Image:
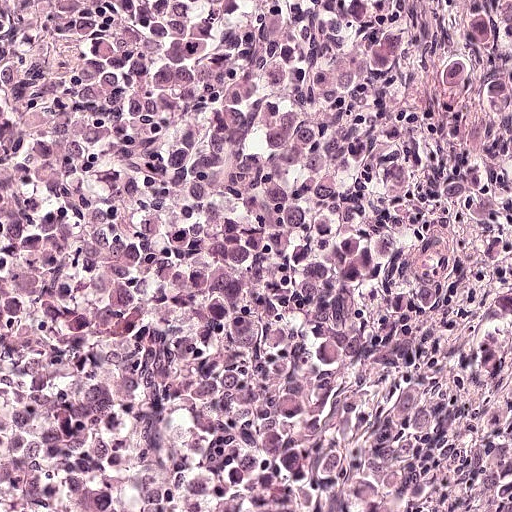
This is a crop of a whole-slide image: an H&E-stained breast-cancer sentinel lymph node section at roughly 20× magnification (the crop spans about 0.25 mm).
Question:
Which parts of this field are metastatic tumour? Answer with the outline of each region, in pixels.
Answer:
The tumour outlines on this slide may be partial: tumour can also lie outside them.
Tumour region outline (a closed clockwise path, crop pixels): (0, 0), (386, 0), (402, 100), (433, 188), (433, 276), (406, 444), (382, 507), (0, 511).
About 80% of the image area is annotated as tumour.